Question: 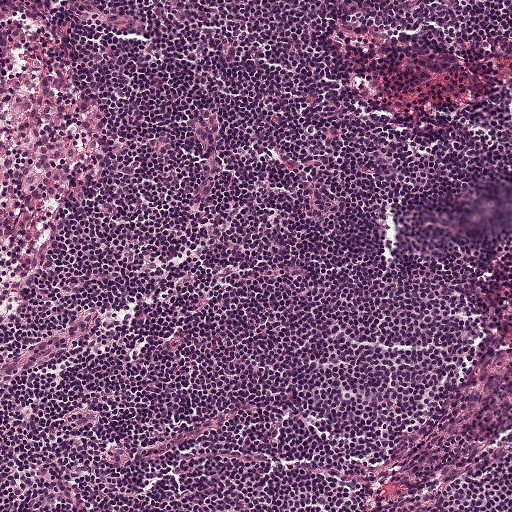
About what magnification does this crop show?

Choices:
 (A) about 20×
 (B) about 2.5×
 (C) about 40×
 (D) about 5×
 (E) about 10×

Answer: (E) about 10×
H&E-stained section of a sentinel lymph node (breast cancer), from a whole-slide image, viewed at about 10×: the field is about 0.5 mm across.